A 0.25-mm field of an H&E-stained sentinel lymph node from a breast-cancer patient (whole-slide image), shown at about 20×.
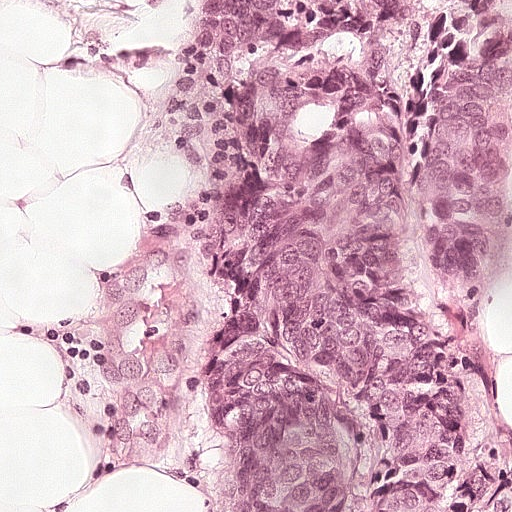
Question: Describe where the metastatic carcinoma lies in this crop.
Answer: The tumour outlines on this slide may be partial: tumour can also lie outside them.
The outlined metastatic tumour's edge, as a closed clockwise path of 9 points: (198, 0), (511, 0), (511, 511), (132, 511), (132, 464), (100, 347), (100, 218), (122, 133), (154, 58).
The annotated tumour makes up about 75% of the crop.